Image:
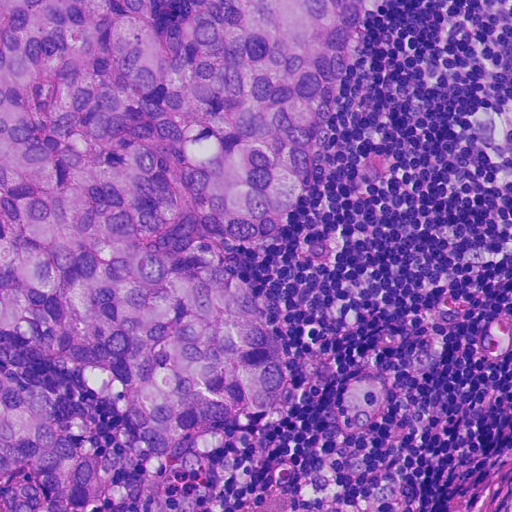
A 0.23-mm field of an H&E-stained sentinel lymph node from a breast-cancer patient (whole-slide image), shown at about 20×.
Question:
Where is the metastatic tumour in this field?
Answer:
Metastatic tumour outline, simplified to 20 points and listed clockwise in crop pixels (x, y): (0, 0), (387, 0), (364, 15), (320, 157), (286, 221), (270, 240), (222, 239), (226, 260), (295, 358), (295, 405), (274, 424), (224, 426), (242, 460), (222, 482), (176, 469), (106, 402), (60, 386), (124, 458), (110, 511), (0, 511).
The annotated tumour makes up about 55% of the crop.